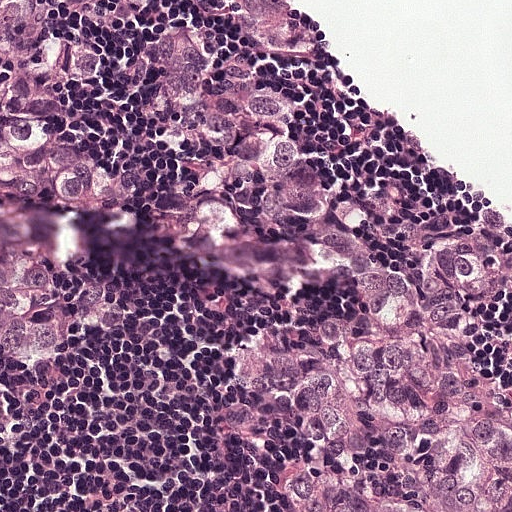
A 0.25-mm field of an H&E-stained sentinel lymph node from a breast-cancer patient (whole-slide image), shown at about 20×.
One metastatic tumour region; its boundary, reduced to 21 corners and listed clockwise: (0, 0), (298, 0), (315, 28), (301, 76), (306, 111), (382, 212), (486, 220), (511, 238), (511, 511), (280, 508), (244, 378), (248, 297), (176, 239), (134, 80), (111, 54), (78, 70), (76, 97), (130, 152), (136, 220), (57, 347), (1, 348).
The annotated tumour makes up about 60% of the crop.